H&E-stained section of a sentinel lymph node (breast cancer), from a whole-slide image, viewed at about 2.5×: the field is about 2.0 mm across.
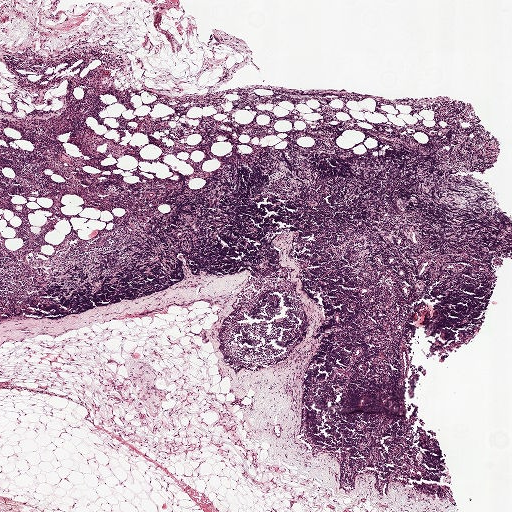
Question: Does this lymph node field contain metastatic tumour?
Answer: No. No metastatic tumour is outlined in this field.